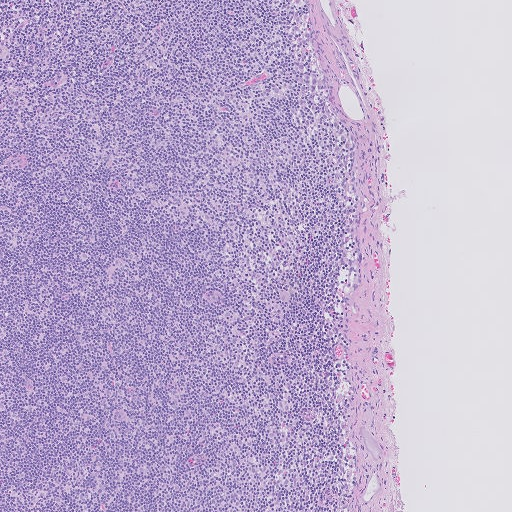
This is a crop of a whole-slide image: an H&E-stained breast-cancer sentinel lymph node section at roughly 5× magnification (the crop spans about 1.0 mm).